Image:
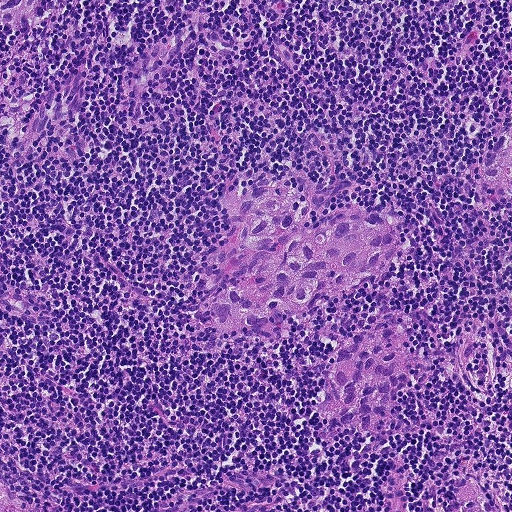
A 0.46-mm field of an H&E-stained sentinel lymph node from a breast-cancer patient (whole-slide image), shown at about 10×.
Question:
Where is the metastatic tumour in this field? Give each region's outline as (x, y) pixel points.
Answer:
Outlines of six tumour regions, largest first (closed clockwise paths, crop pixels): region 1: (285, 184), (324, 194), (325, 201), (304, 228), (370, 214), (396, 226), (394, 256), (373, 276), (290, 319), (264, 337), (236, 329), (222, 332), (212, 320), (212, 290), (223, 272), (216, 258), (230, 215), (226, 201), (239, 195); region 2: (386, 316), (400, 324), (419, 367), (399, 391), (392, 420), (384, 433), (369, 433), (340, 420), (327, 425), (316, 415), (320, 385), (332, 354), (342, 342); region 3: (511, 123), (511, 189), (490, 197), (477, 188), (477, 174), (480, 159), (487, 145); region 4: (0, 0), (65, 0), (38, 29), (22, 29), (0, 24); region 5: (473, 481), (501, 511), (456, 511), (449, 495), (458, 483); region 6: (0, 478), (3, 482), (15, 490), (38, 511), (0, 511).
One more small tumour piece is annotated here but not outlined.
The annotated tumour makes up about 10% of the crop.

Image:
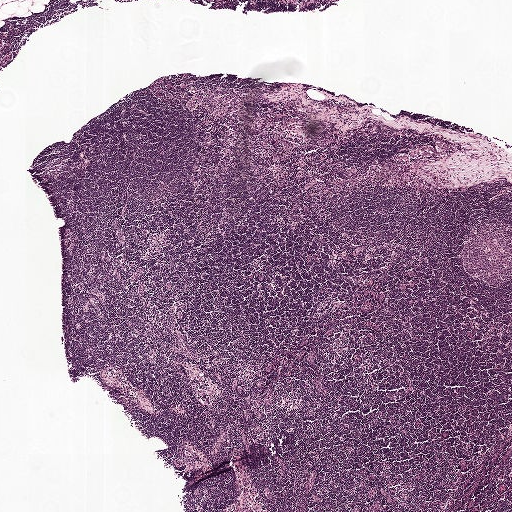
Lymph node section stained with H&E, from a whole-slide image of a breast-cancer sentinel node. Magnification about 2.5×, about 2.0 mm across the frame.
Question:
Where is the metastatic tumour in this field? Give each region's outline as (x, y) pixel points.
Answer:
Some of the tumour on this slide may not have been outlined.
Tumour region outline (a closed clockwise path, crop pixels): (435, 142), (442, 142), (453, 148), (448, 150), (448, 153), (445, 155), (432, 154), (420, 158), (411, 158), (407, 160), (396, 159), (394, 156), (396, 153), (406, 152), (417, 145), (429, 144), (435, 147).
The annotated tumour makes up under 5% of the crop.

Image:
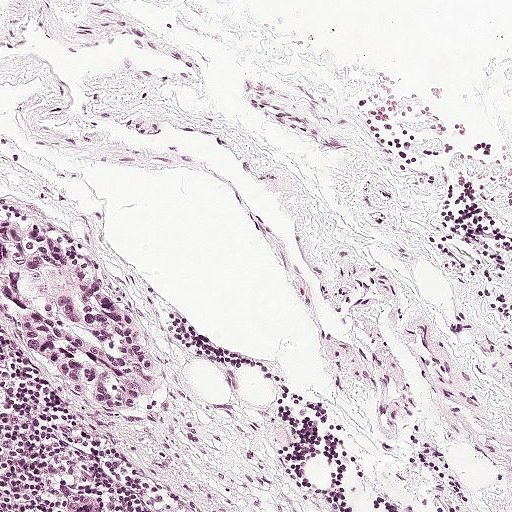
Lymph node section stained with H&E, from a whole-slide image of a breast-cancer sentinel node. Magnification about 10×, about 0.5 mm across the frame.
Question:
Where is the metastatic tumour in this field? Give each region's outline as (x, y) pixel points.
Answer:
Tumour region outline (a closed clockwise path, crop pixels): (0, 218), (62, 241), (100, 275), (118, 303), (137, 315), (142, 340), (154, 352), (157, 378), (151, 410), (136, 419), (119, 419), (80, 399), (37, 356), (14, 311), (0, 301).
Tumour covers about 5% of the frame.

Image:
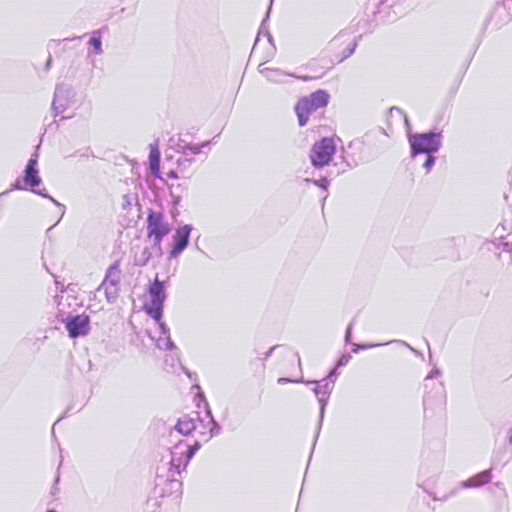
Lymph node section stained with H&E, from a whole-slide image of a breast-cancer sentinel node. Magnification about 40×, about 0.12 mm across the frame.
Question:
Where is the metastatic tumour in this field? Give each region's outline as (x, y) pixel points.
Answer:
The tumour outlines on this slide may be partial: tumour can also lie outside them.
The outlined metastatic tumour's edge, as a closed clockwise path of 21 points: (298, 82), (357, 99), (383, 157), (324, 173), (262, 147), (193, 157), (194, 239), (179, 296), (221, 416), (179, 457), (148, 510), (163, 392), (107, 366), (54, 355), (37, 289), (80, 271), (106, 215), (110, 156), (166, 132), (233, 132), (276, 85).
The annotated tumour makes up about 15% of the crop.